Question: 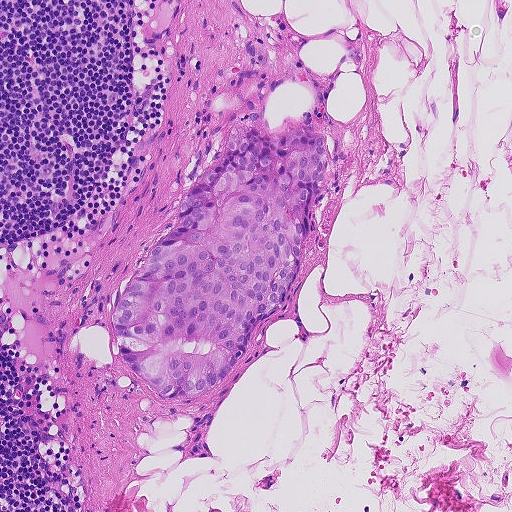
This is a crop of a whole-slide image: an H&E-stained breast-cancer sentinel lymph node section at roughly 10× magnification (the crop spans about 0.46 mm).
Roughly what share of this field is metastatic tumour?

Choices:
 (A) about 10% to 20%
 (B) about 5% or less
 (C) about 25% to 45%
 (D) none: no tumour is outlined
 (E) about 50% or more

Answer: (A) about 10% to 20%
About 15% of the field is tumour.
Tumour region outline (a closed clockwise path, crop pixels): (251, 100), (269, 130), (306, 128), (327, 142), (328, 168), (293, 281), (214, 386), (178, 398), (134, 372), (112, 323), (134, 277), (178, 221), (182, 196).